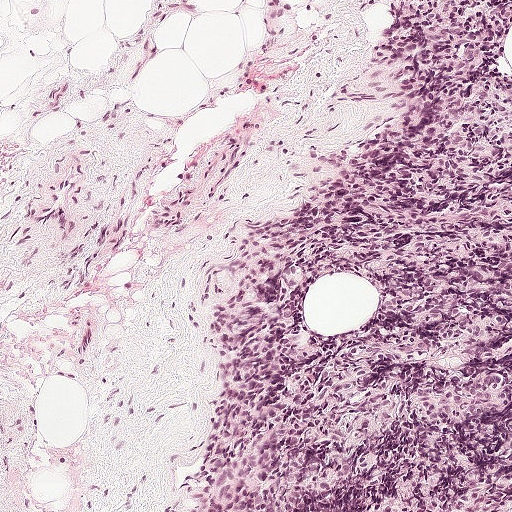
This is a crop of a whole-slide image: an H&E-stained breast-cancer sentinel lymph node section at roughly 10× magnification (the crop spans about 0.5 mm).
Question: Is any metastatic breast cancer visible in this crop?
Answer: No, this field holds no outlined metastasis.